This is a crop of a whole-slide image: an H&E-stained breast-cancer sentinel lymph node section at roughly 2.5× magnification (the crop spans about 1.9 mm).
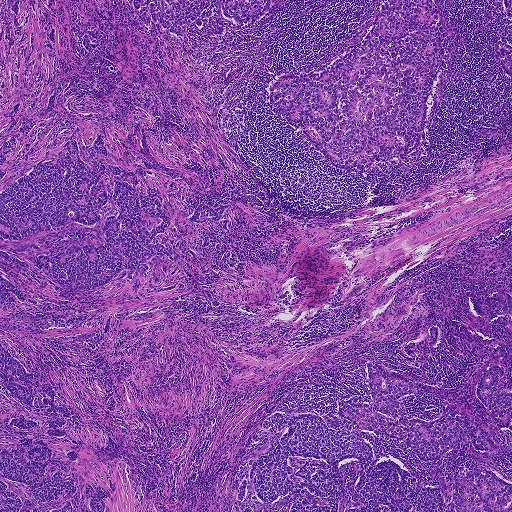
Question: Trace the edge of each tumour region in this crop, as (x, y) pixel points.
Answer: Outlines of the eight largest metastatic tumour regions, each a closed clockwise path in crop pixels (x, y), largest first: region 1: (0, 0), (279, 0), (222, 35), (162, 39), (199, 139), (265, 204), (231, 206), (207, 264), (193, 275), (176, 270), (175, 288), (89, 293), (91, 317), (75, 325), (1, 324); region 2: (441, 0), (454, 27), (456, 48), (432, 88), (424, 151), (409, 158), (405, 170), (396, 162), (380, 161), (378, 172), (358, 172), (326, 161), (302, 131), (277, 113), (269, 90), (280, 74), (316, 73), (352, 48), (348, 40), (369, 31), (378, 3); region 3: (303, 411), (364, 440), (374, 456), (394, 459), (423, 486), (437, 487), (446, 511), (390, 511), (381, 505), (378, 511), (237, 511), (234, 498), (238, 484), (283, 425), (265, 430), (262, 422), (277, 412), (288, 416); region 4: (0, 342), (48, 376), (60, 401), (83, 416), (83, 434), (88, 442), (96, 446), (114, 441), (120, 458), (105, 467), (117, 491), (109, 496), (110, 511), (0, 511); region 5: (502, 344), (511, 350), (502, 380), (501, 386), (511, 391), (511, 430), (497, 428), (500, 444), (488, 453), (468, 441), (461, 442), (444, 456), (428, 460), (402, 442), (363, 431), (339, 414), (343, 402), (349, 399), (367, 403), (373, 400), (364, 370), (369, 360), (417, 378), (421, 391), (403, 397), (402, 404), (417, 417), (429, 419), (449, 402), (484, 416), (487, 410), (478, 401), (475, 382), (495, 362), (492, 351); region 6: (482, 468), (490, 469), (511, 481), (511, 511), (448, 511), (446, 504), (448, 496), (460, 476), (467, 471); region 7: (498, 288), (505, 289), (511, 297), (511, 318), (508, 312), (489, 318), (482, 318), (472, 310), (466, 292), (486, 293); region 8: (429, 320), (439, 326), (439, 335), (438, 343), (426, 360), (422, 362), (412, 362), (406, 358), (403, 345), (417, 336), (422, 325).
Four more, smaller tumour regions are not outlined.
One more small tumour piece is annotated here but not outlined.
Tumour covers about 45% of the frame.